Image:
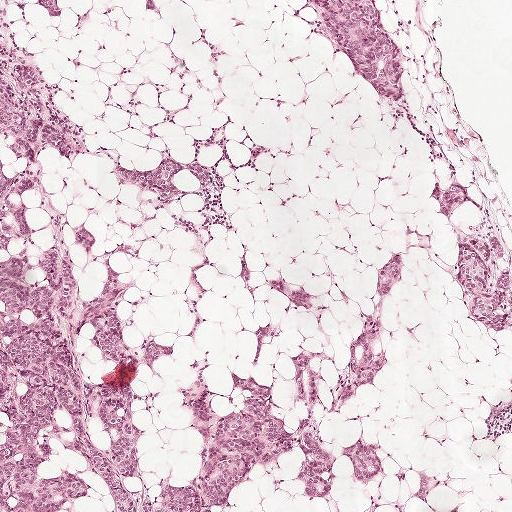
A 1-mm field of an H&E-stained sentinel lymph node from a breast-cancer patient (whole-slide image), shown at about 5×.
Question:
Show where the tumour is in this image.
Answer:
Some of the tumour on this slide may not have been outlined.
Outlines of two tumour regions, largest first (closed clockwise paths, crop pixels): region 1: (0, 0), (89, 0), (56, 21), (46, 67), (76, 109), (114, 130), (178, 138), (204, 118), (243, 118), (269, 150), (438, 169), (511, 215), (511, 360), (466, 352), (447, 300), (444, 227), (371, 183), (255, 185), (248, 219), (229, 240), (179, 233), (137, 284), (127, 316), (150, 324), (171, 354), (141, 400), (148, 462), (167, 470), (172, 389), (186, 358), (234, 363), (338, 340), (375, 248), (405, 250), (407, 296), (375, 412), (386, 465), (375, 502), (0, 511); region 2: (292, 0), (380, 0), (388, 25), (412, 57), (419, 83), (419, 107), (398, 120), (377, 120), (342, 102).
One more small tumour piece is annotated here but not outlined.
The annotated tumour makes up about 55% of the crop.